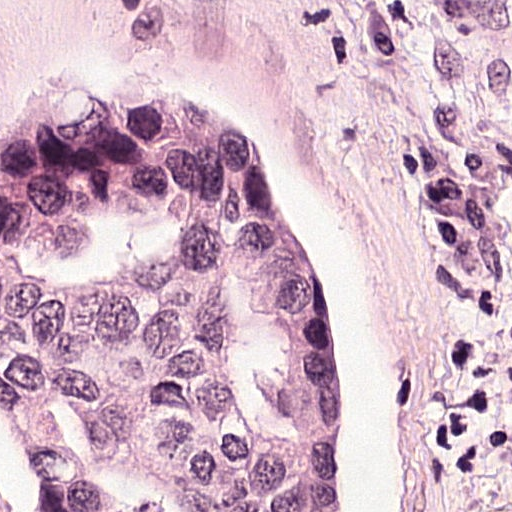
Lymph node section stained with H&E, from a whole-slide image of a breast-cancer sentinel node. Magnification about 40×, about 0.12 mm across the frame.
Question: Describe where the metastatic carcinoma lies in this crop.
Answer: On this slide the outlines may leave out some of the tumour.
The outlined metastatic tumour's edge, as a closed clockwise path of 9 points: (193, 94), (216, 121), (329, 312), (351, 511), (52, 511), (25, 430), (0, 410), (0, 160), (38, 98).
The annotated tumour makes up about 45% of the crop.